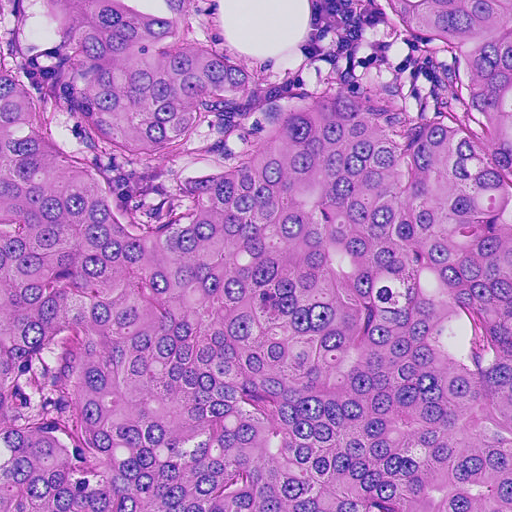
This is a crop of a whole-slide image: an H&E-stained breast-cancer sentinel lymph node section at roughly 20× magnification (the crop spans about 0.23 mm).
Question: Describe where the metastatic carcinoma lies in this crop.
Answer: Metastatic tumour covers the whole field.
The annotated tumour makes up over 95% of the crop.